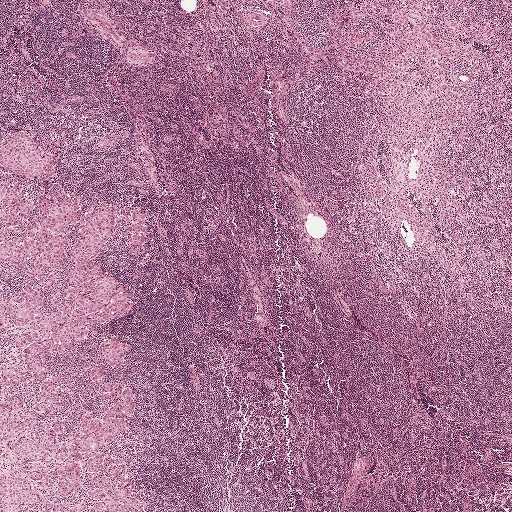
H&E-stained section of a sentinel lymph node (breast cancer), from a whole-slide image, viewed at about 2.5×: the field is about 2.0 mm across.
Metastatic tumour is annotated in this field.
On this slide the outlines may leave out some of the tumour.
Boundaries of four metastatic tumour regions, simplified and listed clockwise, largest first: region 1: (28, 134), (50, 157), (58, 186), (76, 194), (83, 211), (71, 239), (91, 208), (117, 210), (103, 258), (136, 305), (52, 361), (62, 399), (42, 421), (56, 421), (66, 434), (100, 416), (102, 385), (132, 388), (128, 430), (110, 445), (147, 511), (0, 511), (0, 141), (8, 137); region 2: (144, 208), (148, 212), (146, 221), (148, 228), (146, 233), (147, 243), (144, 252), (137, 255), (129, 254), (125, 231), (126, 226), (131, 219), (130, 214), (133, 210); region 3: (109, 337), (120, 337), (134, 347), (117, 368), (108, 367), (104, 359), (97, 353), (98, 344); region 4: (97, 366), (102, 369), (104, 372), (103, 378), (97, 381), (93, 381), (88, 379), (89, 372), (92, 368).
The annotated tumour makes up about 15% of the crop.